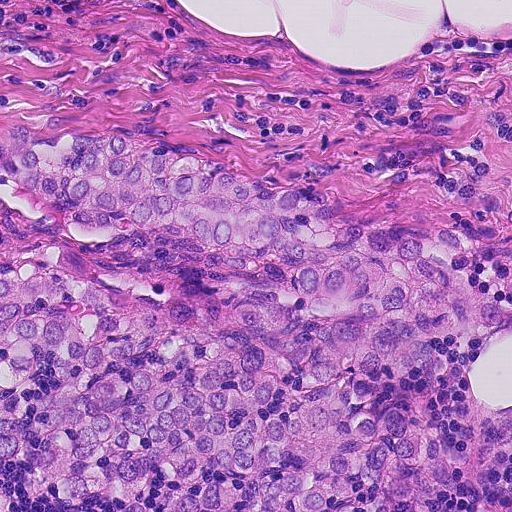
This is a crop of a whole-slide image: an H&E-stained breast-cancer sentinel lymph node section at roughly 20× magnification (the crop spans about 0.23 mm).
Metastatic tumour is annotated in this field.
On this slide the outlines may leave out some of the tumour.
Metastatic tumour outline, simplified to 6 points and listed clockwise in crop pixels (x, y): (0, 116), (204, 134), (372, 206), (511, 224), (511, 511), (0, 511).
The annotated tumour makes up about 70% of the crop.